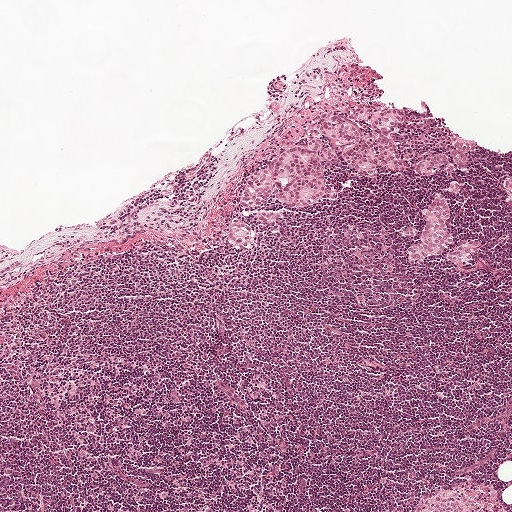
Lymph node section stained with H&E, from a whole-slide image of a breast-cancer sentinel node. Magnification about 5×, about 1 mm across the frame.
Boundaries of six metastatic tumour regions, simplified and listed clockwise, largest first: region 1: (370, 103), (403, 113), (404, 123), (393, 134), (404, 162), (403, 172), (378, 168), (378, 174), (370, 177), (358, 173), (341, 153), (341, 144), (324, 136), (323, 141), (338, 159), (321, 160), (326, 186), (336, 190), (336, 200), (294, 208), (274, 190), (266, 202), (250, 208), (239, 203), (250, 173), (266, 167), (268, 160), (285, 150), (306, 144), (313, 118), (331, 109), (343, 111), (369, 134), (371, 126), (350, 112), (352, 106); region 2: (439, 193), (445, 194), (448, 198), (450, 215), (447, 227), (454, 243), (446, 248), (440, 255), (428, 256), (417, 260), (410, 260), (407, 256), (408, 250), (423, 234), (425, 224), (422, 216), (423, 210); region 3: (457, 139), (476, 140), (476, 152), (468, 155), (469, 166), (467, 169), (461, 169), (448, 163), (438, 167), (433, 174), (428, 175), (420, 175), (415, 171), (419, 164), (428, 156), (440, 153), (452, 154), (452, 149), (456, 147); region 4: (232, 218), (238, 218), (246, 222), (255, 233), (252, 249), (244, 249), (234, 245), (228, 239), (227, 235); region 5: (468, 239), (482, 242), (476, 254), (471, 253), (472, 262), (467, 267), (458, 265), (448, 255), (450, 250), (458, 247), (460, 240); region 6: (511, 176), (511, 193), (509, 192), (508, 189), (503, 185), (504, 182), (506, 178).
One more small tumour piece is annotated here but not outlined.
About 5% of the image area is annotated as tumour.